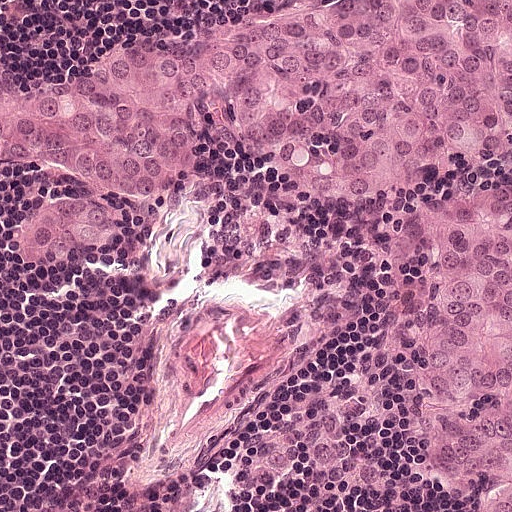
A 0.25-mm field of an H&E-stained sentinel lymph node from a breast-cancer patient (whole-slide image), shown at about 20×.
Two metastatic tumour regions, each outlined as a closed clockwise path in crop pixels (x, y), largest first: region 1: (333, 0), (511, 0), (511, 132), (434, 180), (334, 202), (196, 136), (185, 150), (190, 174), (118, 194), (122, 224), (103, 252), (50, 271), (6, 263), (14, 224), (94, 197), (60, 173), (0, 168), (0, 78), (50, 84), (143, 39), (250, 34); region 2: (474, 178), (511, 186), (511, 511), (466, 511), (464, 500), (437, 489), (412, 449), (406, 381), (386, 331), (386, 272), (398, 239), (445, 186).
Tumour covers about 45% of the frame.